Image:
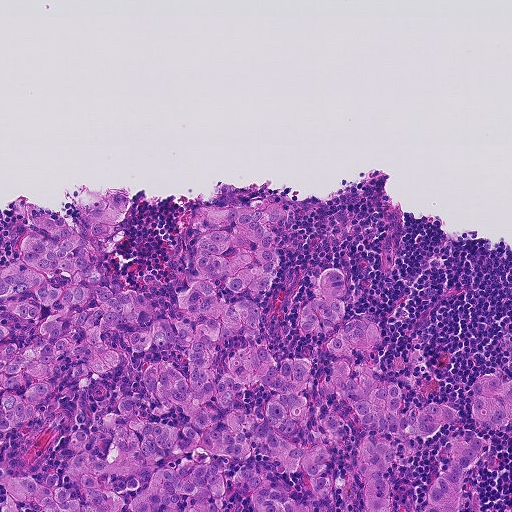
H&E-stained section of a sentinel lymph node (breast cancer), from a whole-slide image, viewed at about 10×: the field is about 0.46 mm across.
Question:
Is any metastatic breast cancer visible in this crop?
Answer:
Yes.
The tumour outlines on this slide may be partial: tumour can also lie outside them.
Boundaries of two metastatic tumour regions, simplified and listed clockwise, largest first: region 1: (130, 191), (106, 278), (172, 329), (196, 274), (188, 219), (202, 204), (286, 208), (258, 327), (274, 362), (304, 357), (305, 392), (319, 401), (339, 359), (329, 334), (296, 329), (328, 266), (346, 274), (342, 328), (356, 313), (384, 333), (377, 350), (352, 350), (354, 362), (399, 382), (400, 414), (428, 402), (457, 410), (430, 438), (392, 441), (389, 511), (0, 511), (0, 268), (20, 261), (29, 220), (80, 235), (84, 203); region 2: (489, 372), (505, 382), (511, 381), (511, 423), (482, 422), (478, 434), (490, 449), (461, 480), (460, 500), (462, 511), (418, 511), (424, 503), (428, 485), (438, 469), (440, 450), (456, 438), (474, 432), (478, 421), (469, 413), (474, 395), (472, 382).
The annotated tumour makes up about 40% of the crop.